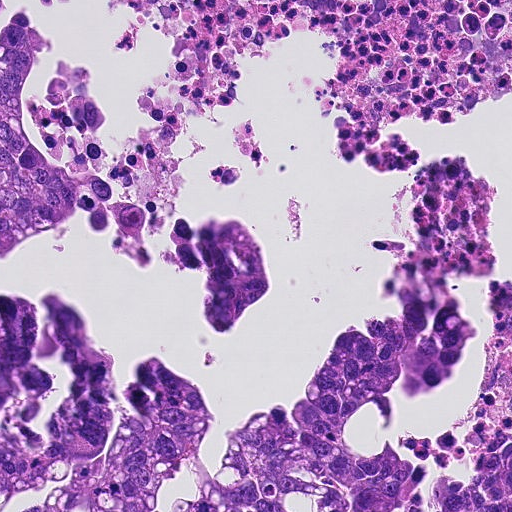
A 0.23-mm field of an H&E-stained sentinel lymph node from a breast-cancer patient (whole-slide image), shown at about 20×.
The outlined metastatic tumour's edge, as a closed clockwise path of 39 points: (119, 0), (511, 0), (511, 95), (384, 132), (497, 182), (495, 271), (450, 281), (476, 331), (436, 392), (344, 433), (378, 454), (471, 404), (511, 277), (511, 511), (0, 511), (0, 453), (124, 402), (219, 418), (213, 476), (328, 336), (393, 312), (368, 236), (405, 235), (402, 168), (344, 170), (312, 30), (190, 122), (158, 235), (62, 226), (6, 255), (18, 8), (52, 38), (26, 96), (57, 57), (88, 68), (114, 138), (159, 122), (135, 98), (168, 42).
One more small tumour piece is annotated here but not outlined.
Tumour covers about 55% of the frame.